Question: 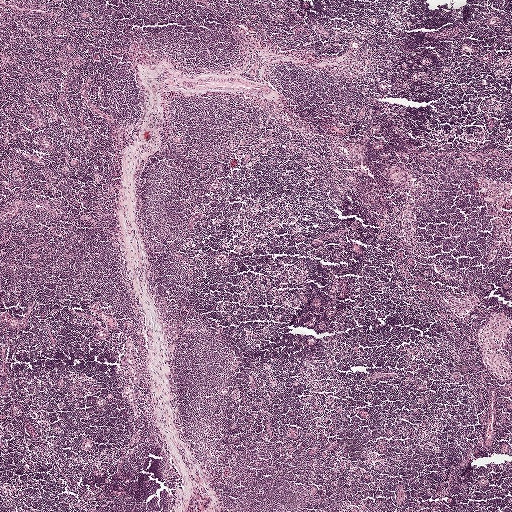
At roughly what magnification is this field shown?

Choices:
 (A) about 20×
 (B) about 10×
 (C) about 40×
 (D) about 2.5×
 (E) about 5×

Answer: (D) about 2.5×
A 2.0-mm field of an H&E-stained sentinel lymph node from a breast-cancer patient (whole-slide image), shown at about 2.5×.